Image:
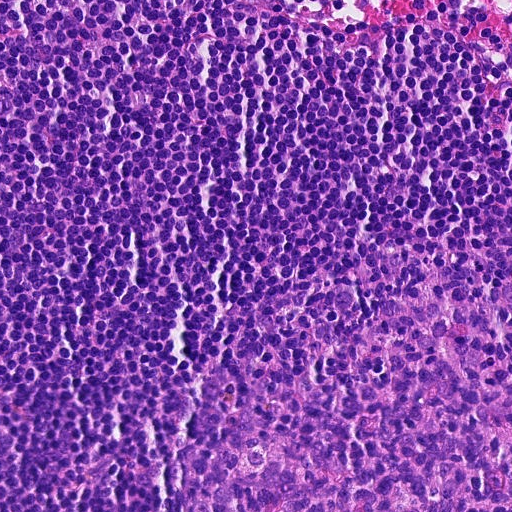
Lymph node section stained with H&E, from a whole-slide image of a breast-cancer sentinel node. Magnification about 20×, about 0.23 mm across the frame.
Question:
Is there metastatic carcinoma in this field?
Answer:
No, this field holds no outlined metastasis.